Lymph node section stained with H&E, from a whole-slide image of a breast-cancer sentinel node. Magnification about 20×, about 0.25 mm across the frame.
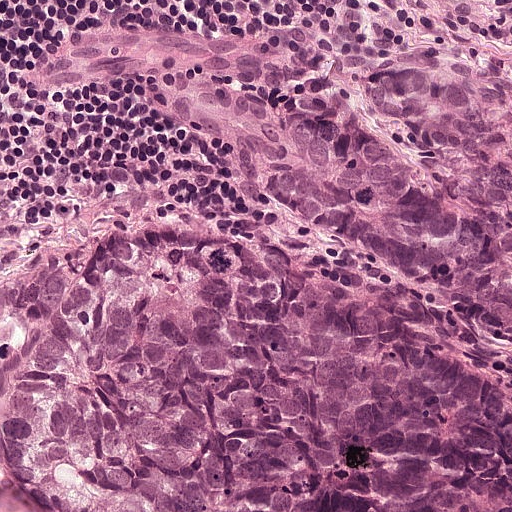
Question: Where is the metastatic tumour in this field?
Answer: Two metastatic tumour regions, each outlined as a closed clockwise path in crop pixels (x, y), largest first: region 1: (158, 219), (266, 256), (511, 398), (511, 498), (484, 510), (0, 511), (0, 269), (74, 233); region 2: (284, 3), (347, 58), (468, 53), (511, 74), (511, 357), (416, 288), (247, 203), (145, 108), (31, 83), (38, 38), (88, 19), (220, 22).
Tumour covers about 75% of the frame.